H&E-stained section of a sentinel lymph node (breast cancer), from a whole-slide image, viewed at about 10×: the field is about 0.5 mm across.
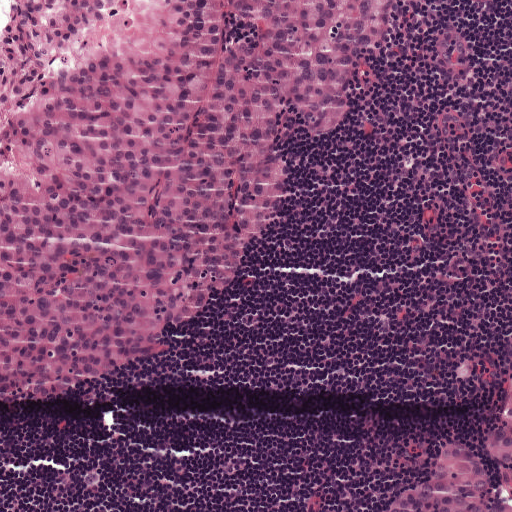
Outlines of two tumour regions, largest first (closed clockwise paths, crop pixels): region 1: (0, 0), (398, 0), (370, 100), (309, 152), (267, 263), (115, 388), (2, 412); region 2: (511, 306), (511, 511), (385, 511), (440, 442), (474, 418).
Tumour covers about 50% of the frame.